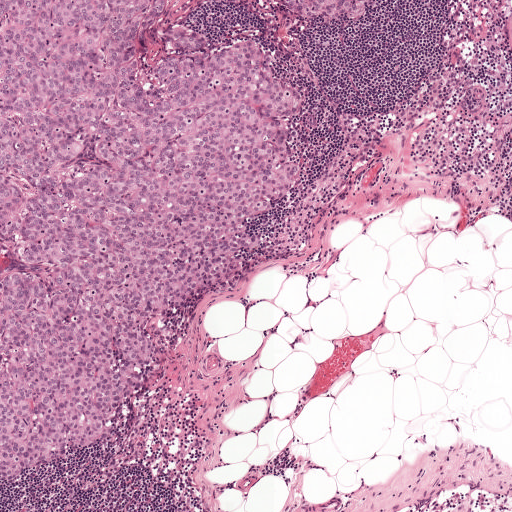
A 1-mm field of an H&E-stained sentinel lymph node from a breast-cancer patient (whole-slide image), shown at about 5×.
Boundaries of two metastatic tumour regions, simplified and listed clockwise, largest first: region 1: (0, 0), (180, 0), (166, 6), (176, 21), (226, 45), (263, 44), (299, 84), (304, 175), (254, 229), (256, 258), (187, 310), (141, 408), (84, 455), (0, 491); region 2: (276, 0), (383, 0), (364, 17), (347, 22), (311, 21), (293, 15), (279, 4).
About 40% of the image area is annotated as tumour.